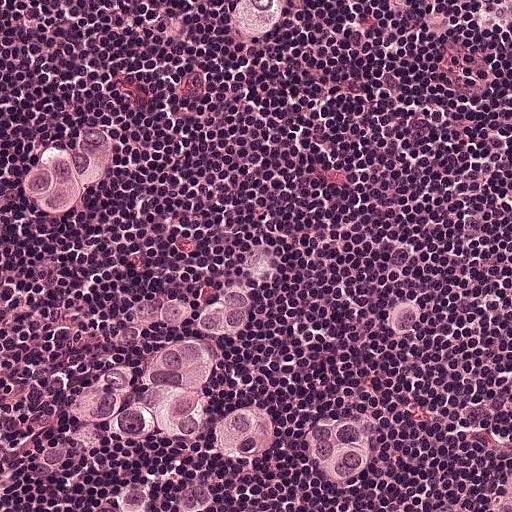
Lymph node section stained with H&E, from a whole-slide image of a breast-cancer sentinel node. Magnification about 20×, about 0.25 mm across the frame.
Boundaries of four metastatic tumour regions, simplified and listed clockwise, largest first: region 1: (166, 289), (248, 290), (255, 298), (252, 325), (222, 348), (202, 403), (372, 420), (381, 450), (360, 476), (332, 480), (324, 467), (272, 467), (185, 433), (102, 442), (72, 468), (30, 460), (32, 442), (80, 368), (154, 322), (155, 303); region 2: (85, 117), (106, 126), (108, 189), (88, 198), (80, 218), (29, 218), (13, 211), (0, 211), (0, 159), (6, 162), (26, 161), (36, 144), (56, 145); region 3: (511, 468), (511, 511), (478, 511), (482, 506), (493, 496), (500, 481), (504, 478), (507, 476), (508, 475), (510, 470); region 4: (93, 497), (102, 497), (108, 500), (128, 511), (83, 511), (85, 506), (85, 502), (88, 498).
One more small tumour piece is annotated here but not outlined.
About 15% of this field is tumour.